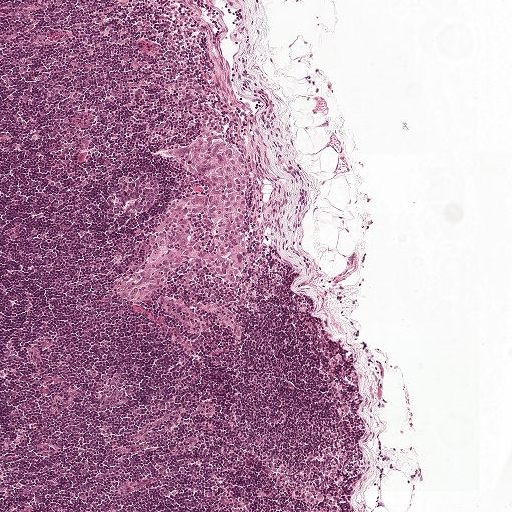
A 1-mm field of an H&E-stained sentinel lymph node from a breast-cancer patient (whole-slide image), shown at about 5×.
The outlined metastatic tumour's edge, as a closed clockwise path of 18 points: (205, 133), (229, 138), (249, 160), (253, 265), (246, 276), (224, 282), (190, 258), (156, 296), (143, 303), (132, 303), (115, 293), (113, 285), (145, 260), (173, 206), (186, 197), (208, 192), (198, 174), (166, 150).
Tumour covers about 5% of the frame.